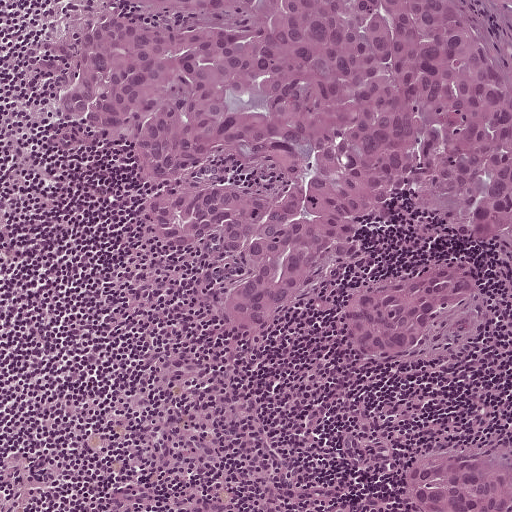
This is a crop of a whole-slide image: an H&E-stained breast-cancer sentinel lymph node section at roughly 10× magnification (the crop spans about 0.5 mm).
Boundaries of four metastatic tumour regions, simplified and listed clockwise, largest first: region 1: (99, 0), (473, 0), (509, 78), (511, 243), (448, 236), (410, 187), (364, 232), (378, 262), (328, 278), (304, 312), (269, 332), (226, 330), (220, 297), (236, 270), (154, 249), (129, 217), (148, 191), (129, 148), (63, 126), (42, 90), (41, 49); region 2: (456, 256), (479, 267), (479, 292), (462, 311), (418, 338), (399, 356), (374, 363), (354, 348), (337, 328), (342, 303), (360, 286); region 3: (450, 446), (498, 451), (511, 462), (511, 502), (506, 511), (417, 511), (410, 508), (397, 485), (401, 460), (424, 450); region 4: (493, 0), (511, 0), (511, 39).
About 45% of the image area is annotated as tumour.